A 0.25-mm field of an H&E-stained sentinel lymph node from a breast-cancer patient (whole-slide image), shown at about 20×.
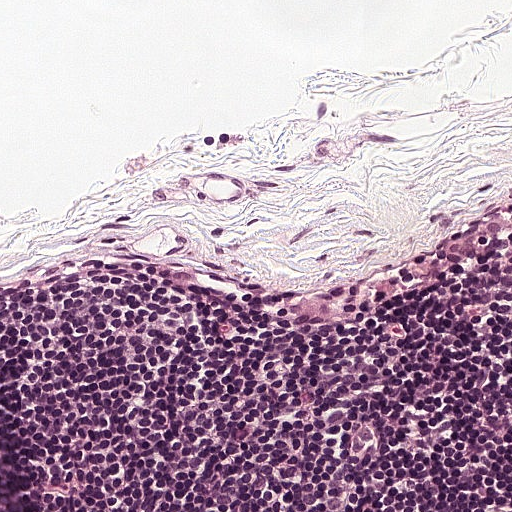
Question: Is any metastatic breast cancer visible in this crop?
Answer: No: no metastatic tumour is outlined anywhere in this field.